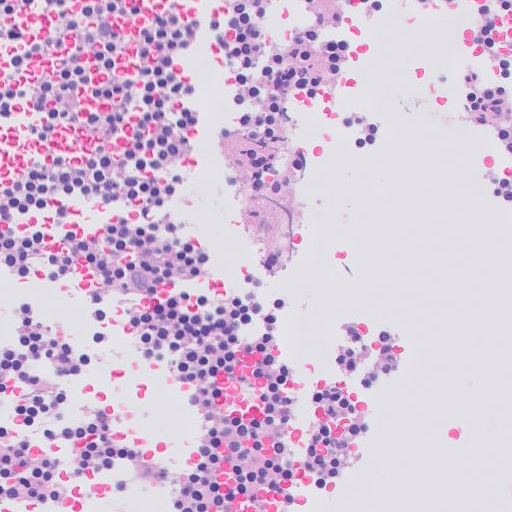
H&E-stained section of a sentinel lymph node (breast cancer), from a whole-slide image, viewed at about 20×: the field is about 0.26 mm across.